Question: 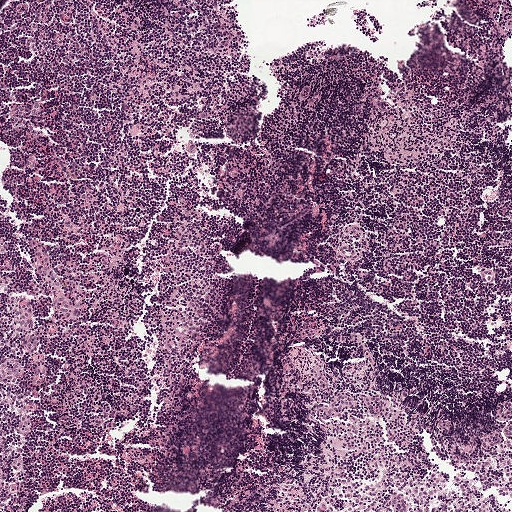
About what magnification does this crop show?

Choices:
 (A) about 2.5×
 (B) about 20×
 (C) about 10×
 (D) about 40×
 (E) about 5×

Answer: (E) about 5×
This is a crop of a whole-slide image: an H&E-stained breast-cancer sentinel lymph node section at roughly 5× magnification (the crop spans about 1 mm).